Question: 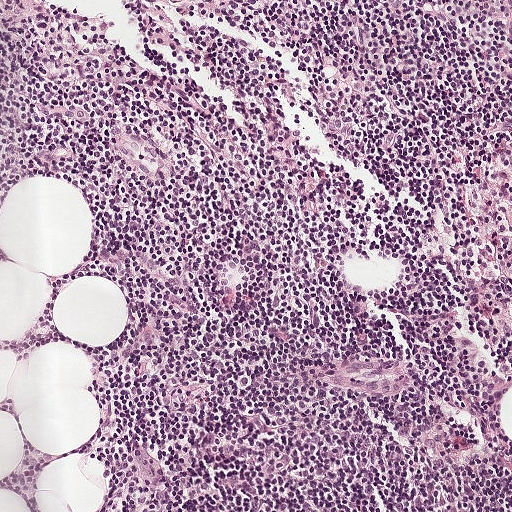
About what magnification does this crop show?

Choices:
 (A) about 10×
 (B) about 20×
 (C) about 40×
 (D) about 2.5×
 (E) about 5×

Answer: (A) about 10×
This is a crop of a whole-slide image: an H&E-stained breast-cancer sentinel lymph node section at roughly 10× magnification (the crop spans about 0.5 mm).